Question: 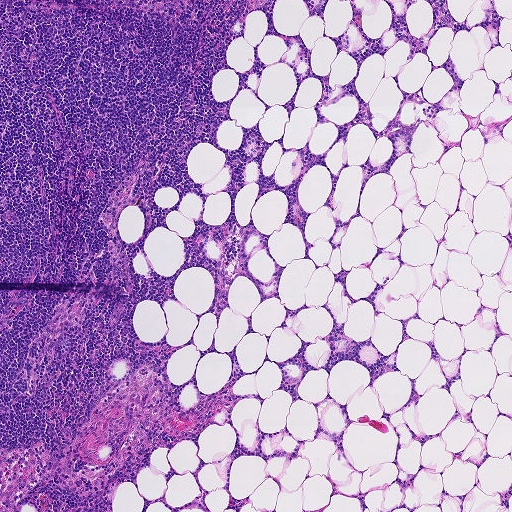
This is a crop of a whole-slide image: an H&E-stained breast-cancer sentinel lymph node section at roughly 5× magnification (the crop spans about 0.93 mm).
Estimate the proportion of this field that is metastatic tumour.

Choices:
 (A) about 10% to 20%
 (B) none: no tumour is outlined
 (C) about 25% to 45%
 (D) about 5% or less
 (E) about 50% or more

Answer: (B) none: no tumour is outlined
No metastatic tumour is outlined in this field.